Image:
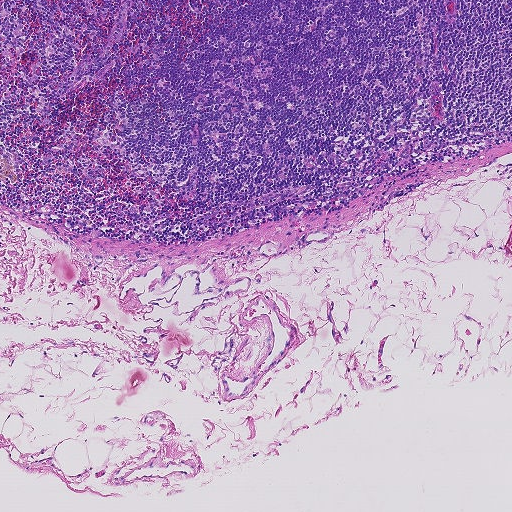
This is a crop of a whole-slide image: an H&E-stained breast-cancer sentinel lymph node section at roughly 5× magnification (the crop spans about 0.93 mm).
Question:
Is there metastatic carcinoma in this field?
Answer:
No: no metastatic tumour is outlined anywhere in this field.